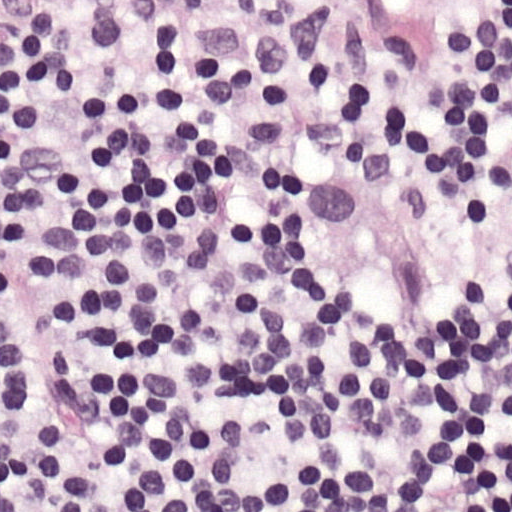
This is a crop of a whole-slide image: an H&E-stained breast-cancer sentinel lymph node section at roughly 40× magnification (the crop spans about 0.12 mm).
Tumour region outline (a closed clockwise path, crop pixels): (404, 138), (511, 209), (501, 318), (411, 331), (310, 316), (247, 230), (290, 142).
The annotated tumour makes up about 15% of the crop.